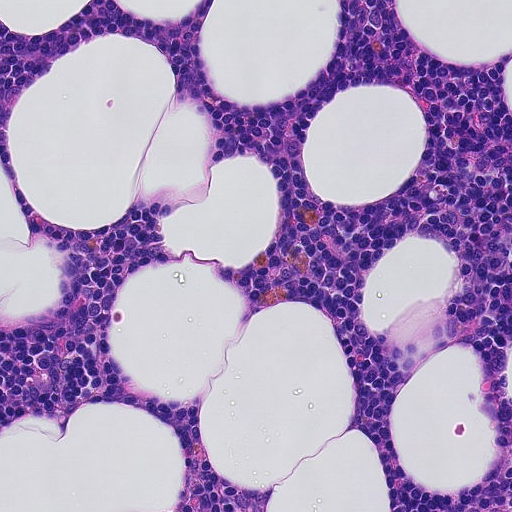
H&E-stained section of a sentinel lymph node (breast cancer), from a whole-slide image, viewed at about 20×: the field is about 0.23 mm across.
Question: Does this lymph node field contain metastatic tumour?
Answer: No. No metastatic tumour is outlined in this field.